Question: 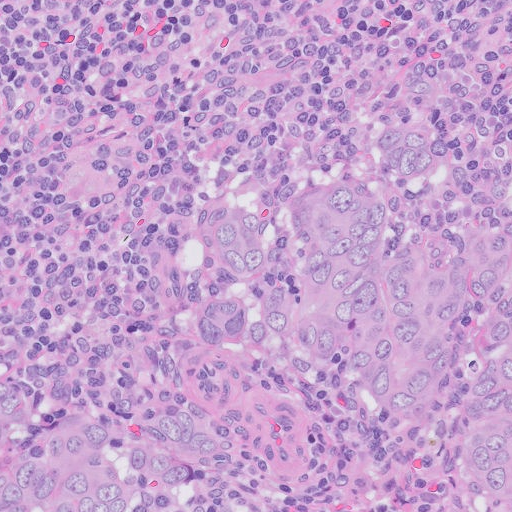
This is a crop of a whole-slide image: an H&E-stained breast-cancer sentinel lymph node section at roughly 20× magnification (the crop spans about 0.26 mm).
Estimate the proportion of this field that is metastatic tumour.

Choices:
 (A) about 10% to 20%
 (B) about 50% or more
 (C) none: no tumour is outlined
 (D) about 5% or less
 (E) about 25% to 45%

Answer: (E) about 25% to 45%
About 45% of the field is tumour.
Outlines of two tumour regions, largest first (closed clockwise paths, crop pixels): region 1: (374, 126), (441, 135), (486, 186), (511, 161), (511, 511), (463, 511), (214, 343), (174, 286), (192, 219), (251, 184), (318, 165); region 2: (0, 352), (60, 375), (294, 511), (0, 511).